Lymph node section stained with H&E, from a whole-slide image of a breast-cancer sentinel node. Magnification about 2.5×, about 2.0 mm across the frame.
Image:
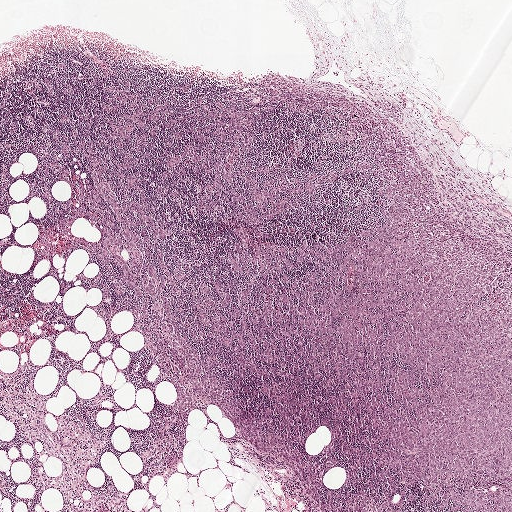
Question:
Is any metastatic breast cancer visible in this crop?
Answer:
Yes.
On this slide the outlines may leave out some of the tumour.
The outlined metastatic tumour's edge, as a closed clockwise path of 24 points: (26, 53), (146, 88), (296, 84), (398, 104), (425, 162), (448, 156), (511, 212), (511, 511), (308, 511), (288, 471), (200, 401), (170, 468), (178, 392), (140, 332), (98, 347), (102, 297), (78, 277), (98, 264), (80, 249), (36, 258), (46, 209), (27, 152), (0, 131), (0, 61).
The annotated tumour makes up about 60% of the crop.